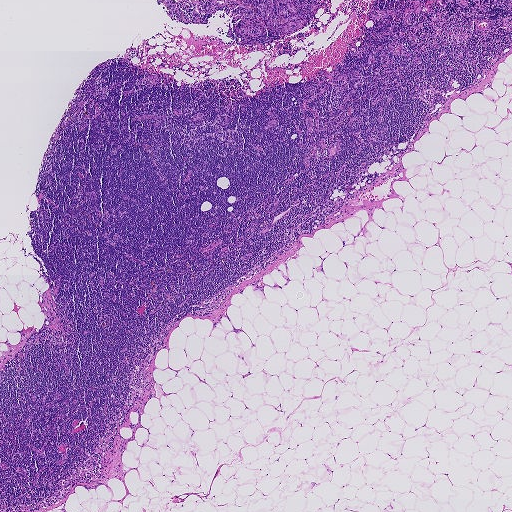
H&E-stained section of a sentinel lymph node (breast cancer), from a whole-slide image, viewed at about 2.5×: the field is about 1.9 mm across.